Question: 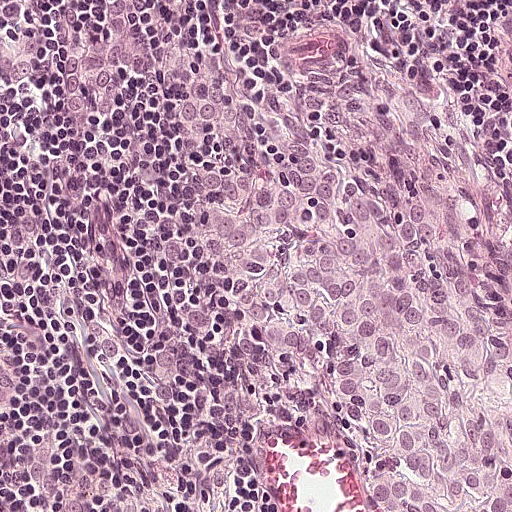
Lymph node section stained with H&E, from a whole-slide image of a breast-cancer sentinel node. Magnification about 20×, about 0.25 mm across the frame.
Estimate the proportion of this field that is metastatic tumour.

Choices:
 (A) about 50% or more
 (B) about 5% or less
 (C) about 10% to 20%
 (D) none: no tumour is outlined
 (E) about 25% to 45%

Answer: (E) about 25% to 45%
About 30% of the field is tumour.
One metastatic tumour region; its boundary, reduced to 20 corners and listed clockwise: (219, 90), (254, 94), (258, 106), (340, 144), (376, 184), (412, 192), (474, 246), (511, 314), (511, 511), (386, 511), (374, 450), (312, 408), (262, 332), (223, 297), (169, 272), (178, 240), (212, 212), (214, 156), (185, 126), (186, 110).